Image:
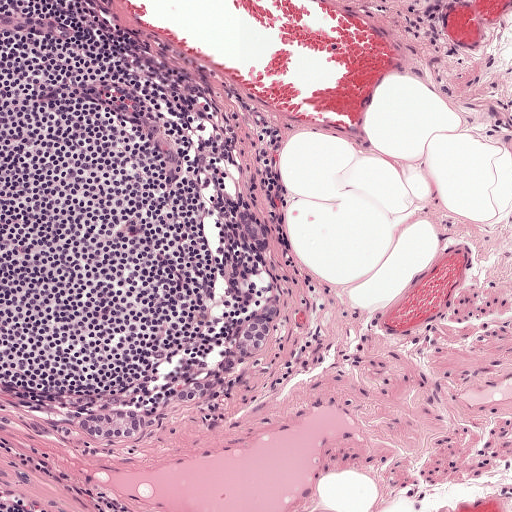
H&E-stained section of a sentinel lymph node (breast cancer), from a whole-slide image, viewed at about 10×: the field is about 0.5 mm across.
Question:
Where is the metastatic tumour in this field?
Answer:
Outlines of three tumour regions, largest first (closed clockwise paths, crop pixels): region 1: (272, 298), (278, 315), (272, 330), (255, 355), (220, 386), (206, 394), (192, 399), (176, 398), (178, 390), (200, 380), (213, 371), (241, 333); region 2: (134, 410), (143, 413), (145, 426), (138, 438), (95, 439), (82, 433), (77, 423), (88, 412); region 3: (240, 207), (252, 210), (269, 222), (269, 250), (260, 258), (246, 243), (239, 226).
Under 5% of the image area is annotated as tumour.